Question: 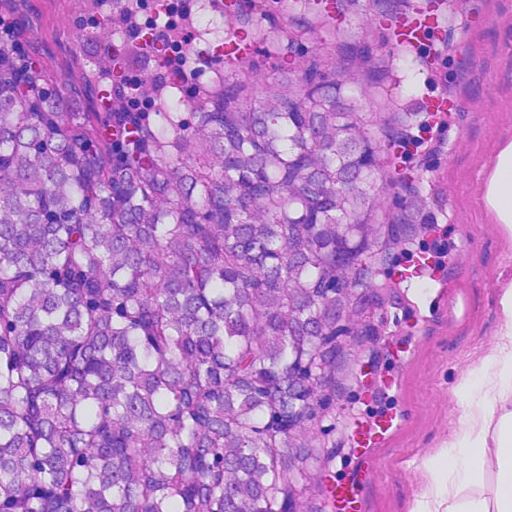
About what magnification does this crop show?

Choices:
 (A) about 10×
 (B) about 40×
 (C) about 5×
 (D) about 20×
 (E) about 2.5×

Answer: (D) about 20×
Lymph node section stained with H&E, from a whole-slide image of a breast-cancer sentinel node. Magnification about 20×, about 0.23 mm across the frame.
Metastatic tumour outline, simplified to 15 points and listed clockwise in crop pixels (x, y): (190, 0), (435, 0), (402, 45), (398, 76), (432, 222), (342, 440), (334, 470), (346, 511), (0, 511), (0, 26), (56, 118), (130, 160), (158, 154), (190, 68), (181, 40).
Tumour covers about 70% of the frame.
Question: 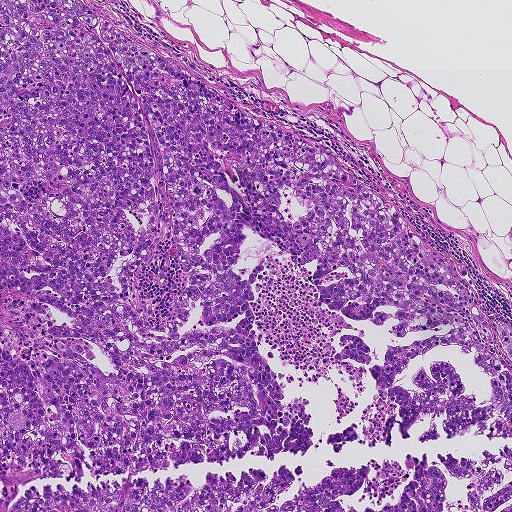
About what magnification does this crop show?

Choices:
 (A) about 2.5×
 (B) about 20×
 (C) about 40×
 (D) about 5×
 (E) about 10×

Answer: (D) about 5×
A 0.93-mm field of an H&E-stained sentinel lymph node from a breast-cancer patient (whole-slide image), shown at about 5×.
Outlines of four tumour regions, largest first (closed clockwise paths, crop pixels): region 1: (0, 0), (80, 0), (320, 144), (464, 266), (511, 380), (511, 439), (420, 443), (433, 414), (339, 453), (324, 438), (360, 436), (368, 369), (452, 324), (341, 313), (371, 363), (343, 360), (363, 394), (329, 372), (339, 424), (259, 343), (309, 446), (2, 475); region 2: (365, 466), (364, 482), (357, 492), (334, 500), (345, 511), (0, 511), (0, 498), (5, 498), (8, 507), (23, 494), (33, 493), (184, 480), (195, 487), (208, 478), (269, 475), (262, 486), (278, 474), (297, 477), (273, 503), (279, 507), (291, 500), (301, 484), (321, 481), (335, 467); region 3: (408, 453), (432, 465), (445, 479), (445, 511), (379, 511), (385, 503), (395, 504), (404, 487), (413, 479), (413, 469), (408, 470), (407, 482), (389, 497), (386, 496), (382, 505), (374, 505), (374, 498), (357, 502), (375, 473), (368, 464), (372, 458), (381, 466), (397, 462), (404, 470); region 4: (511, 452), (511, 511), (461, 511), (464, 509), (458, 507), (455, 498), (471, 506), (466, 488), (471, 480), (451, 477), (438, 461), (448, 458), (485, 458).
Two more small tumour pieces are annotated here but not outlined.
About 70% of this field is tumour.
Question: 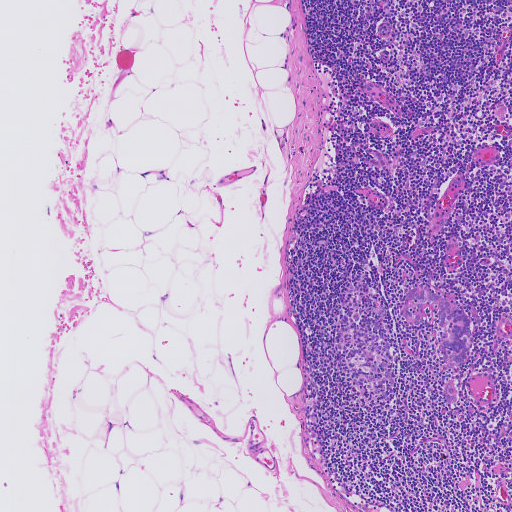
About what magnification does this crop show?

Choices:
 (A) about 10×
 (B) about 2.5×
 (C) about 40×
 (D) about 5×
 (E) about 20×

Answer: (D) about 5×
This is a crop of a whole-slide image: an H&E-stained breast-cancer sentinel lymph node section at roughly 5× magnification (the crop spans about 0.93 mm).
Two metastatic tumour regions, each outlined as a closed clockwise path in crop pixels (x, y), largest first: region 1: (421, 284), (455, 303), (471, 319), (471, 342), (465, 364), (449, 367), (443, 358), (442, 352), (438, 350), (440, 336), (444, 330), (438, 324), (440, 320), (438, 304), (430, 301), (426, 303), (423, 313), (425, 320), (416, 326), (406, 320), (402, 314), (408, 292); region 2: (448, 382), (451, 382), (458, 391), (458, 400), (456, 403), (447, 400), (443, 397), (442, 390).
Tumour covers under 5% of the frame.
Question: 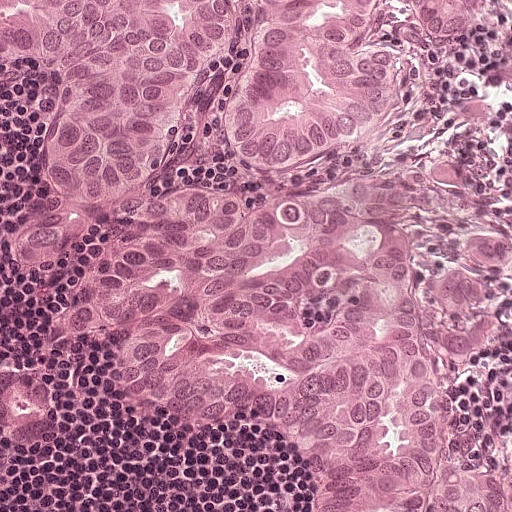
About what magnification does this crop show?

Choices:
 (A) about 10×
 (B) about 20×
 (C) about 5×
 (D) about 40×
 (E) about 2.5×

Answer: (B) about 20×
This is a crop of a whole-slide image: an H&E-stained breast-cancer sentinel lymph node section at roughly 20× magnification (the crop spans about 0.25 mm).
This field holds annotated metastatic tumour.
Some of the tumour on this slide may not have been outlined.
Boundaries of three metastatic tumour regions, simplified and listed clockwise, largest first: region 1: (0, 0), (236, 0), (237, 6), (236, 31), (190, 90), (182, 122), (136, 186), (110, 204), (50, 204), (41, 158), (60, 130), (64, 86), (54, 65), (28, 50), (0, 62); region 2: (380, 0), (369, 36), (392, 40), (395, 73), (358, 132), (324, 158), (235, 160), (220, 150), (220, 123), (244, 108), (255, 90), (258, 1); region 3: (491, 0), (477, 31), (450, 44), (435, 44), (416, 30), (400, 4), (397, 4), (397, 1), (394, 1).
The annotated tumour makes up about 20% of the crop.